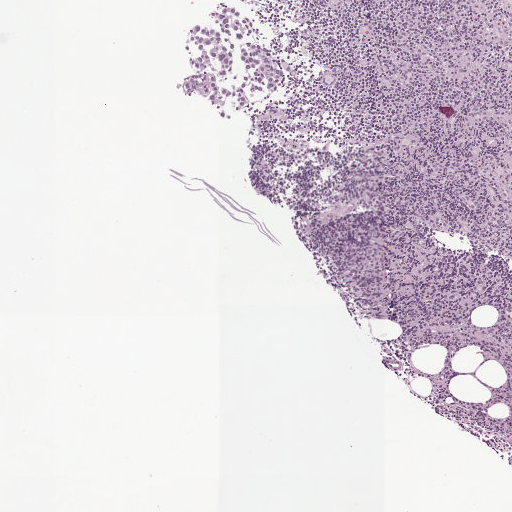
This is a crop of a whole-slide image: an H&E-stained breast-cancer sentinel lymph node section at roughly 5× magnification (the crop spans about 1 mm).
Metastatic tumour outline, simplified to 15 points and listed clockwise in crop pixels (x, y): (223, 5), (242, 14), (284, 73), (284, 84), (270, 102), (232, 121), (211, 116), (203, 109), (200, 98), (178, 94), (184, 72), (183, 39), (188, 28), (206, 18), (212, 10).
Tumour covers about 5% of the frame.